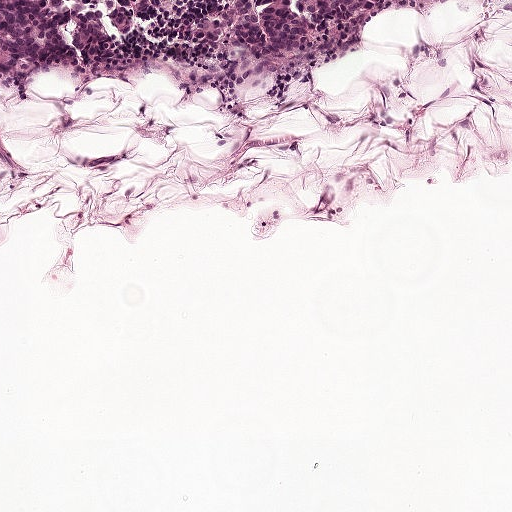
Lymph node section stained with H&E, from a whole-slide image of a breast-cancer sentinel node. Magnification about 10×, about 0.5 mm across the frame.
The outlined metastatic tumour's edge, as a closed clockwise path of 16 points: (0, 0), (461, 0), (435, 12), (394, 12), (378, 35), (326, 76), (280, 80), (226, 105), (203, 105), (187, 78), (171, 74), (89, 91), (71, 72), (43, 71), (29, 94), (0, 92).
About 10% of the image area is annotated as tumour.